Question: 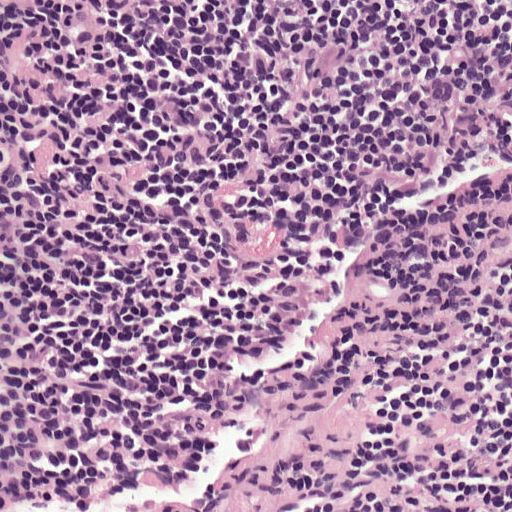
About what magnification does this crop show?

Choices:
 (A) about 2.5×
 (B) about 5×
 (C) about 20×
 (D) about 40×
 (E) about 10×

Answer: (C) about 20×
A 0.25-mm field of an H&E-stained sentinel lymph node from a breast-cancer patient (whole-slide image), shown at about 20×.